H&E-stained section of a sentinel lymph node (breast cancer), from a whole-slide image, viewed at about 20×: the field is about 0.23 mm across.
Image:
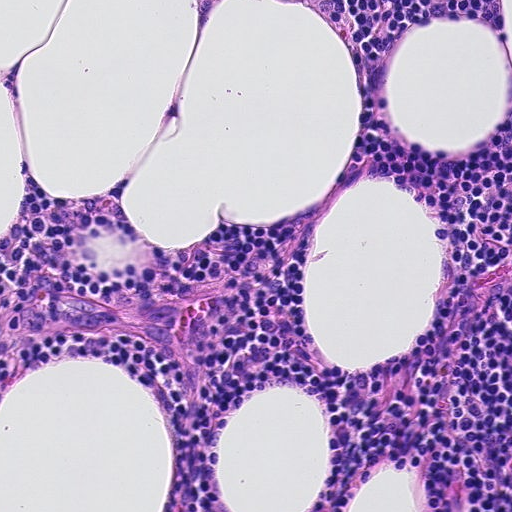
Question:
Is there metastatic carcinoma in this field?
Answer:
No: no metastatic tumour is outlined anywhere in this field.